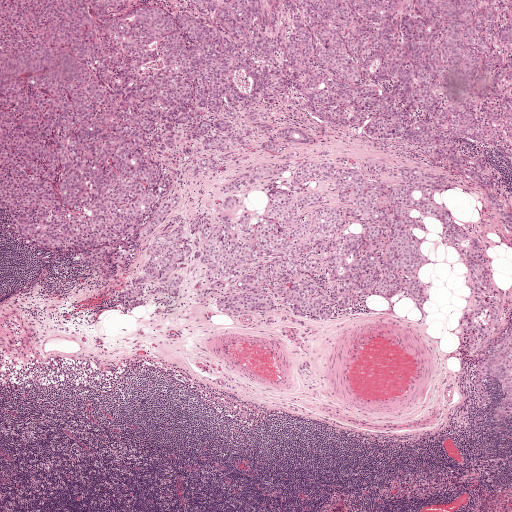
This is a crop of a whole-slide image: an H&E-stained breast-cancer sentinel lymph node section at roughly 2.5× magnification (the crop spans about 2.0 mm).
Metastatic tumour outline, simplified to 24 points and listed clockwise in crop pixels (x, y): (0, 0), (511, 0), (505, 424), (491, 415), (497, 380), (477, 410), (457, 332), (468, 281), (438, 217), (413, 233), (427, 299), (367, 295), (322, 322), (221, 312), (196, 287), (204, 261), (173, 297), (131, 312), (113, 294), (146, 263), (151, 236), (127, 263), (95, 268), (4, 230).
About 55% of the image area is annotated as tumour.